Image:
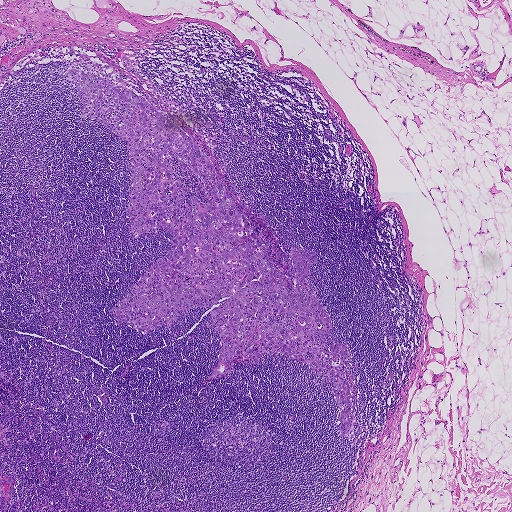
Lymph node section stained with H&E, from a whole-slide image of a breast-cancer sentinel node. Magnification about 2.5×, about 1.9 mm across the frame.
Question:
Describe where the metastatic carcinoma lies in this crop.
Answer:
Tumour region outline (a closed clockwise path, crop pixels): (66, 70), (138, 91), (208, 153), (231, 197), (279, 247), (315, 250), (309, 280), (332, 330), (322, 342), (350, 349), (347, 435), (328, 380), (281, 353), (202, 382), (221, 342), (203, 305), (147, 336), (118, 326), (107, 311), (173, 240), (161, 228), (127, 234), (128, 153), (82, 116).
Tumour covers about 15% of the frame.